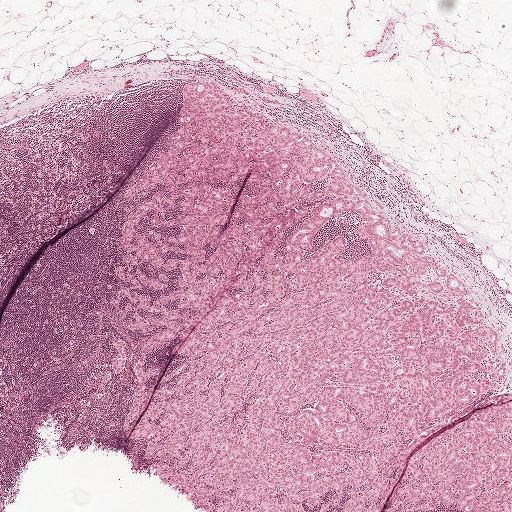
A 2.0-mm field of an H&E-stained sentinel lymph node from a breast-cancer patient (whole-slide image), shown at about 2.5×.
Question: Is any metastatic breast cancer visible in this crop?
Answer: Yes.
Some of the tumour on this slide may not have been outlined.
Outlines of two tumour regions, largest first (closed clockwise paths, crop pixels): region 1: (328, 199), (366, 199), (461, 275), (487, 325), (504, 332), (508, 376), (397, 448), (361, 511), (205, 511), (156, 476), (138, 434), (176, 360), (280, 246), (313, 254), (343, 236), (340, 257), (370, 254), (355, 212), (327, 222), (306, 248), (285, 239); region 2: (511, 407), (511, 511), (460, 511), (434, 497), (430, 486), (431, 472), (450, 438), (468, 424).
The annotated tumour makes up about 30% of the crop.